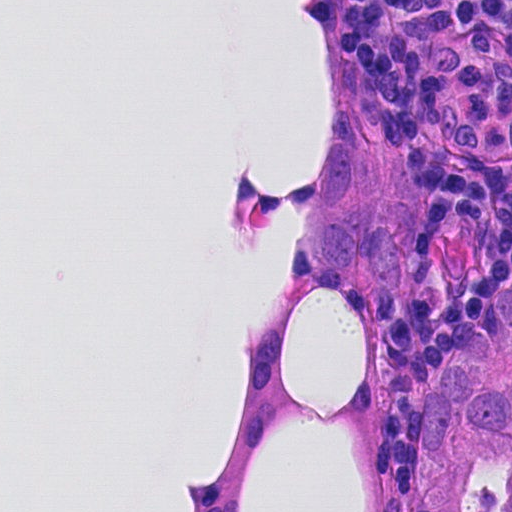
Lymph node section stained with H&E, from a whole-slide image of a breast-cancer sentinel node. Magnification about 40×, about 0.12 mm across the frame.
Outlines of two tumour regions, largest first (closed clockwise paths, crop pixels): region 1: (511, 271), (511, 511), (406, 511), (432, 402), (493, 294); region 2: (333, 112), (350, 136), (388, 151), (420, 226), (415, 266), (383, 291), (343, 291), (305, 272), (297, 232).
About 10% of the image area is annotated as tumour.